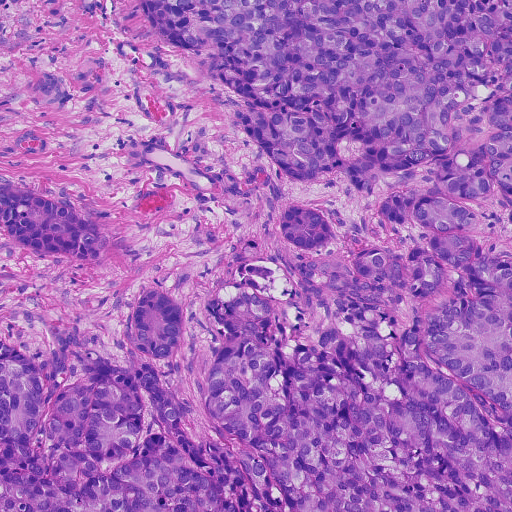
H&E-stained section of a sentinel lymph node (breast cancer), from a whole-slide image, viewed at about 10×: the field is about 0.46 mm across.
Two metastatic tumour regions, each outlined as a closed clockwise path in crop pixels (x, y), largest first: region 1: (511, 0), (511, 511), (0, 511), (0, 339), (50, 370), (130, 368), (133, 305), (168, 293), (183, 336), (154, 367), (200, 441), (246, 448), (202, 385), (220, 276), (306, 250), (274, 226), (311, 200), (329, 216), (314, 258), (411, 249), (384, 223), (392, 178), (292, 179), (138, 4); region 2: (0, 183), (16, 184), (33, 190), (86, 214), (100, 224), (110, 240), (103, 256), (84, 260), (48, 256), (14, 242), (0, 228).
About 70% of the image area is annotated as tumour.